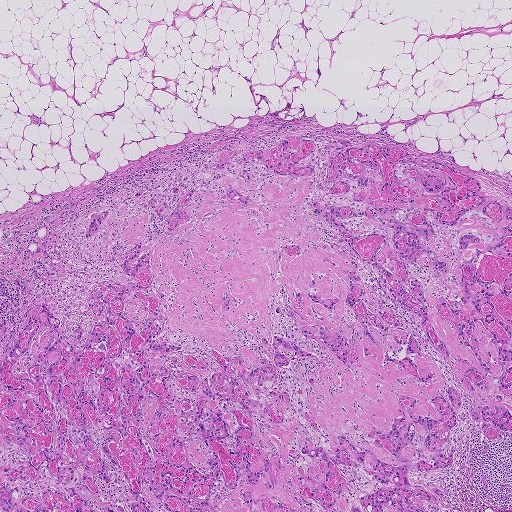
Lymph node section stained with H&E, from a whole-slide image of a breast-cancer sentinel node. Magnification about 2.5×, about 1.9 mm across the frame.
Tumour region outline (a closed clockwise path, crop pixels): (398, 146), (511, 207), (511, 438), (454, 409), (454, 465), (425, 477), (441, 506), (0, 511), (0, 363), (40, 302), (67, 330), (105, 320), (87, 295), (123, 284), (137, 244), (86, 241), (91, 214), (155, 186), (168, 215), (178, 200), (169, 191), (228, 148).
About 60% of this field is tumour.